A 0.25-mm field of an H&E-stained sentinel lymph node from a breast-cancer patient (whole-slide image), shown at about 20×.
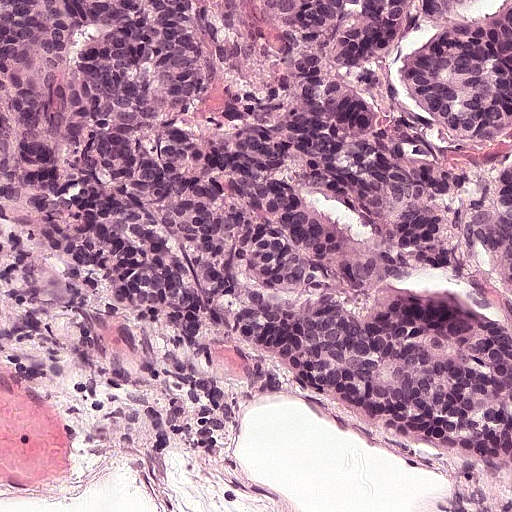
One metastatic tumour region; its boundary, reduced to 6 corners and listed clockwise: (0, 0), (511, 0), (511, 472), (432, 449), (176, 327), (1, 216).
Tumour covers about 70% of the frame.